Question: 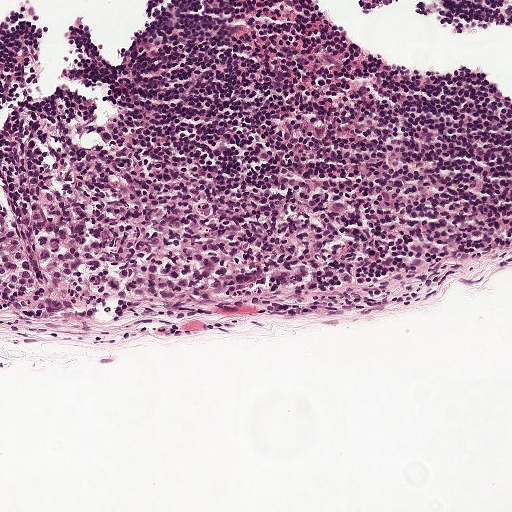
This is a crop of a whole-slide image: an H&E-stained breast-cancer sentinel lymph node section at roughly 10× magnification (the crop spans about 0.5 mm).
About how much of this crop is taken up by metastatic carcinoma?

Choices:
 (A) about 50% or more
 (B) none: no tumour is outlined
 (C) about 5% or less
 (D) about 10% to 20%
 (E) about 25% to 45%

Answer: (D) about 10% to 20%
About 15% of the field is tumour.
Tumour region outline (a closed clockwise path, crop pixels): (0, 155), (60, 184), (152, 170), (234, 198), (255, 217), (291, 281), (284, 308), (226, 328), (0, 318).